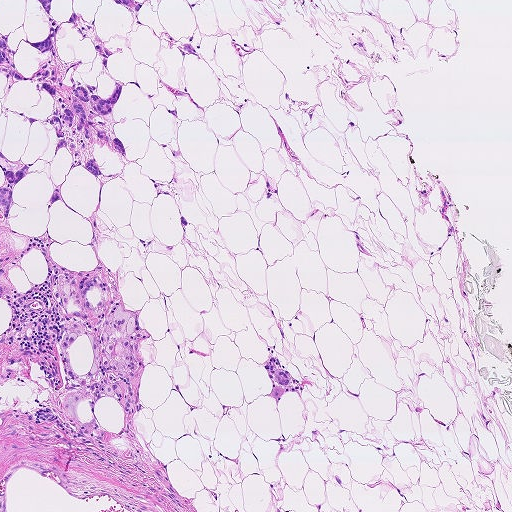
A 0.93-mm field of an H&E-stained sentinel lymph node from a breast-cancer patient (whole-slide image), shown at about 5×.
Four metastatic tumour regions, each outlined as a closed clockwise path in crop pixels (x, y), largest first: region 1: (0, 0), (75, 0), (79, 18), (93, 22), (105, 41), (127, 38), (127, 50), (109, 56), (106, 65), (124, 88), (107, 120), (126, 158), (96, 144), (101, 176), (72, 168), (60, 201), (48, 207), (58, 140), (39, 122), (52, 114), (53, 101), (33, 81), (2, 74); region 2: (0, 154), (12, 161), (20, 160), (31, 166), (29, 172), (11, 190), (12, 195), (9, 217), (6, 219), (0, 212), (0, 186), (5, 182), (5, 177), (0, 164); region 3: (271, 355), (280, 369), (302, 385), (303, 391), (283, 394), (277, 403), (274, 398), (267, 396), (272, 387), (264, 368), (265, 362); region 4: (111, 0), (137, 0), (143, 3), (138, 20), (132, 21), (127, 11).
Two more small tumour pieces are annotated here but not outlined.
Tumour covers about 5% of the frame.